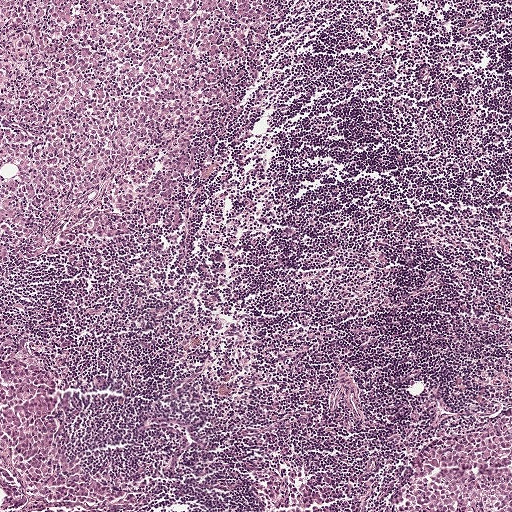
This is a crop of a whole-slide image: an H&E-stained breast-cancer sentinel lymph node section at roughly 5× magnification (the crop spans about 1 mm).
Question: Is there metastatic carcinoma in this field?
Answer: Yes.
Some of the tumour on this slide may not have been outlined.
Outlines of three tumour regions, largest first (closed clockwise paths, crop pixels): region 1: (127, 91), (148, 97), (164, 108), (164, 125), (102, 202), (14, 250), (0, 264), (0, 134), (55, 124), (85, 92); region 2: (511, 476), (511, 511), (397, 511), (404, 488), (420, 482); region 3: (0, 0), (27, 0), (13, 17), (0, 25).
About 5% of the image area is annotated as tumour.